Lymph node section stained with H&E, from a whole-slide image of a breast-cancer sentinel node. Magnification about 2.5×, about 2.0 mm across the frame.
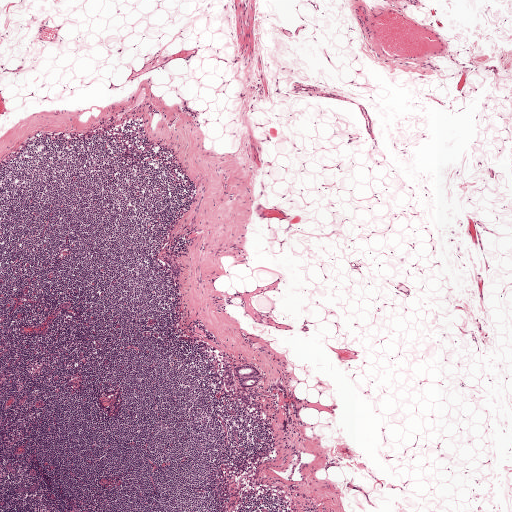
Four metastatic tumour regions, each outlined as a closed clockwise path in crop pixels (x, y), largest first: region 1: (250, 364), (257, 367), (263, 376), (258, 385), (242, 388), (237, 384), (234, 368); region 2: (226, 366), (231, 368), (234, 379), (234, 383), (228, 387), (225, 384), (224, 373); region 3: (164, 257), (166, 258), (176, 266), (180, 270), (181, 276), (178, 277), (172, 275), (168, 264), (163, 259); region 4: (235, 393), (246, 396), (249, 403), (249, 405), (241, 400), (240, 396), (236, 397), (234, 395).
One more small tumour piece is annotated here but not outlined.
The annotated tumour makes up under 5% of the crop.